Lymph node section stained with H&E, from a whole-slide image of a breast-cancer sentinel node. Magnification about 5×, about 1 mm across the frame.
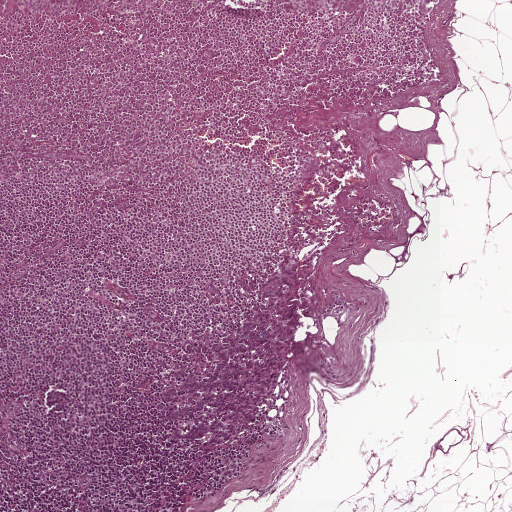
One metastatic tumour region; its boundary, reduced to 23 corners and listed clockwise: (279, 253), (314, 258), (312, 306), (316, 318), (302, 317), (272, 394), (273, 422), (266, 420), (233, 451), (237, 462), (231, 478), (222, 476), (220, 451), (206, 456), (191, 448), (165, 447), (152, 402), (188, 342), (211, 330), (236, 327), (253, 300), (253, 285), (274, 271).
The annotated tumour makes up about 5% of the crop.